Lymph node section stained with H&E, from a whole-slide image of a breast-cancer sentinel node. Magnification about 2.5×, about 2.0 mm across the frame.
Image:
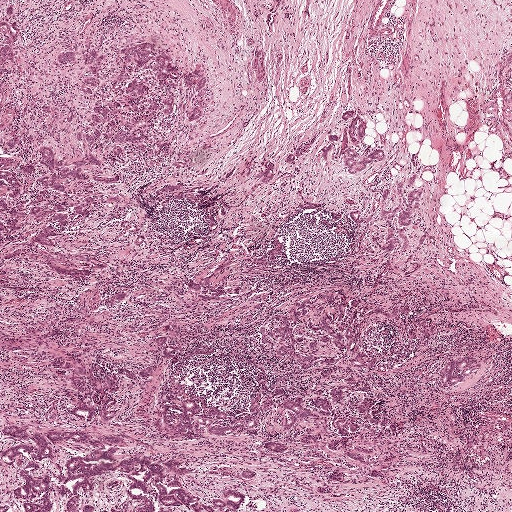
Question:
Show where the tumour is in this image.
Answer:
The eight largest tumour regions' boundaries, simplified and listed clockwise, largest first: region 1: (151, 43), (188, 66), (208, 68), (216, 85), (198, 129), (169, 154), (141, 157), (108, 208), (59, 239), (58, 246), (100, 260), (110, 272), (72, 282), (38, 264), (24, 264), (0, 305), (0, 137), (49, 146), (72, 164), (90, 109), (57, 54), (113, 52); region 2: (260, 375), (270, 389), (279, 376), (286, 394), (275, 399), (250, 433), (223, 440), (198, 431), (189, 443), (176, 445), (164, 441), (154, 430), (160, 386), (168, 380), (176, 380), (187, 395), (233, 417), (249, 410), (256, 377); region 3: (15, 424), (26, 432), (45, 437), (46, 431), (51, 430), (76, 428), (87, 430), (95, 437), (120, 437), (122, 451), (114, 457), (112, 471), (90, 480), (86, 494), (76, 492), (78, 504), (90, 504), (92, 511), (58, 511), (63, 498), (57, 492), (64, 480), (61, 467), (64, 459), (94, 450), (48, 441), (52, 448), (50, 458), (39, 461), (19, 448), (14, 461), (4, 460), (0, 452), (6, 448), (22, 444), (37, 445), (30, 440), (6, 437), (0, 433), (1, 426); region 4: (128, 455), (164, 461), (181, 458), (192, 471), (178, 481), (202, 504), (222, 488), (241, 489), (245, 492), (236, 511), (224, 508), (216, 511), (185, 511), (180, 505), (159, 505), (151, 496), (154, 511), (136, 511), (141, 504), (128, 496), (130, 481), (120, 475), (117, 465); region 5: (60, 353), (81, 366), (95, 362), (112, 366), (124, 366), (136, 369), (148, 365), (150, 367), (150, 376), (143, 378), (136, 377), (130, 379), (115, 372), (117, 388), (111, 394), (115, 401), (104, 407), (108, 410), (115, 408), (112, 418), (108, 421), (98, 419), (100, 404), (103, 392), (96, 390), (91, 391), (90, 394), (95, 412), (91, 419), (85, 421), (68, 413), (79, 399), (78, 391), (62, 372), (47, 364), (48, 358); region 6: (323, 295), (335, 297), (335, 306), (323, 302), (310, 307), (309, 320), (303, 320), (301, 326), (296, 326), (296, 336), (306, 341), (294, 349), (301, 355), (320, 360), (309, 375), (297, 370), (294, 363), (277, 357), (270, 338), (277, 325), (276, 317), (293, 310), (306, 299); region 7: (15, 3), (21, 6), (27, 15), (27, 28), (17, 66), (3, 93), (0, 107), (0, 11); region 8: (358, 300), (362, 300), (362, 305), (355, 328), (357, 340), (351, 353), (341, 353), (329, 345), (323, 344), (324, 340), (331, 336), (316, 334), (310, 331), (311, 324), (314, 324), (317, 328), (321, 326), (321, 312), (324, 306), (334, 317), (333, 323), (330, 323), (335, 333), (338, 335), (340, 330), (338, 328), (338, 321), (341, 315), (341, 307), (346, 304), (352, 305).
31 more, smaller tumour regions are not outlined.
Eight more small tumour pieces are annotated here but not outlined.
The annotated tumour makes up about 25% of the crop.